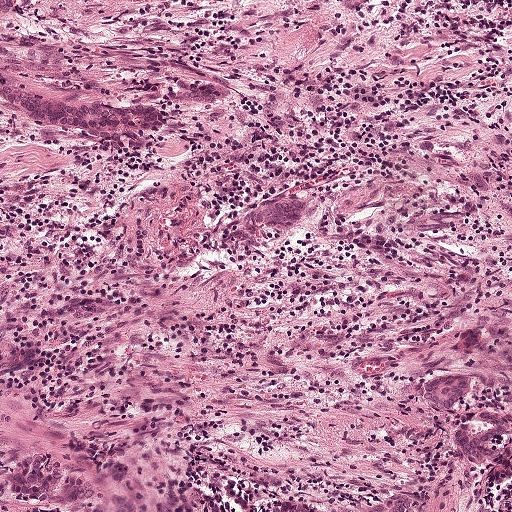
H&E-stained section of a sentinel lymph node (breast cancer), from a whole-slide image, viewed at about 10×: the field is about 0.5 mm across.
Boundaries of four metastatic tumour regions, simplified and listed clockwise, largest first: region 1: (0, 0), (37, 0), (35, 11), (42, 14), (196, 64), (239, 90), (247, 107), (216, 144), (134, 159), (93, 159), (2, 118); region 2: (44, 442), (99, 482), (126, 492), (137, 492), (182, 475), (252, 495), (298, 493), (346, 506), (396, 489), (406, 493), (406, 511), (43, 511), (0, 494), (0, 460); region 3: (449, 367), (466, 369), (473, 378), (468, 390), (472, 409), (493, 408), (506, 414), (504, 435), (490, 455), (475, 460), (464, 454), (456, 442), (446, 417), (415, 394), (416, 380); region 4: (275, 195), (296, 196), (307, 200), (314, 204), (312, 222), (309, 226), (300, 229), (262, 226), (251, 219), (256, 204).
The annotated tumour makes up about 15% of the crop.